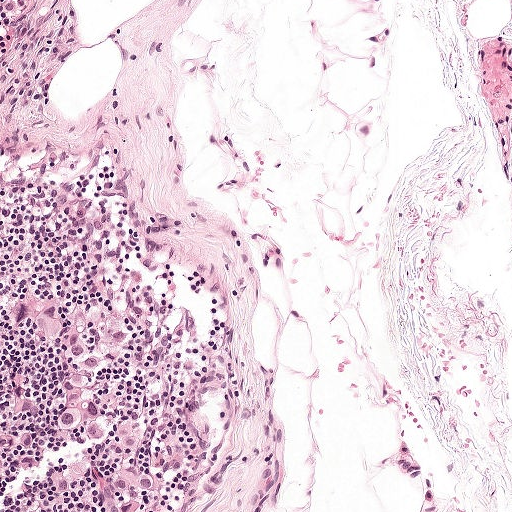
H&E-stained section of a sentinel lymph node (breast cancer), from a whole-slide image, viewed at about 10×: the field is about 0.5 mm across.
Metastatic tumour outline, simplified to 9 points and listed clockwise in crop pixels (x, y): (120, 240), (201, 293), (232, 343), (236, 443), (204, 511), (0, 511), (0, 312), (59, 316), (102, 280).
Tumour covers about 20% of the frame.